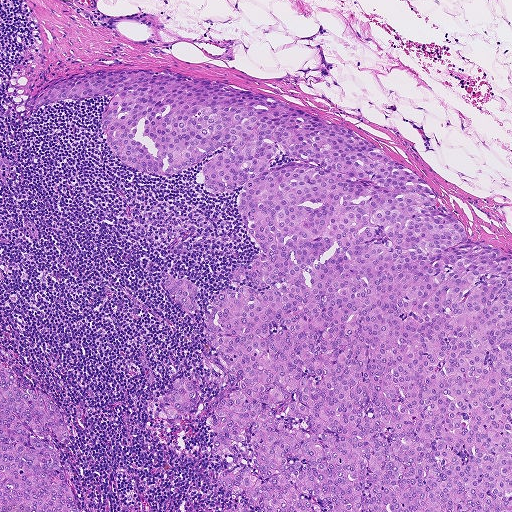
Lymph node section stained with H&E, from a whole-slide image of a breast-cancer sentinel node. Magnification about 5×, about 0.93 mm across the frame.
Metastatic tumour is annotated in this field.
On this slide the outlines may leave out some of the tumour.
Boundaries of four metastatic tumour regions, simplified and listed clockwise, largest first: region 1: (114, 68), (218, 80), (355, 130), (511, 255), (511, 511), (260, 511), (216, 479), (263, 480), (249, 428), (216, 456), (206, 416), (238, 389), (203, 323), (264, 253), (244, 186), (201, 181), (227, 143), (162, 175), (108, 148), (113, 97), (26, 102); region 2: (0, 361), (10, 369), (20, 391), (36, 390), (54, 402), (60, 412), (69, 438), (59, 442), (48, 429), (47, 434), (81, 511), (0, 511); region 3: (177, 376), (189, 378), (194, 381), (200, 392), (205, 396), (200, 397), (194, 413), (188, 414), (184, 418), (172, 420), (148, 414), (148, 407), (150, 401), (160, 394), (171, 392), (173, 380); region 4: (163, 271), (176, 279), (187, 278), (196, 286), (194, 298), (195, 309), (191, 313), (181, 308), (163, 286), (159, 275).
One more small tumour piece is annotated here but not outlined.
The annotated tumour makes up about 50% of the crop.